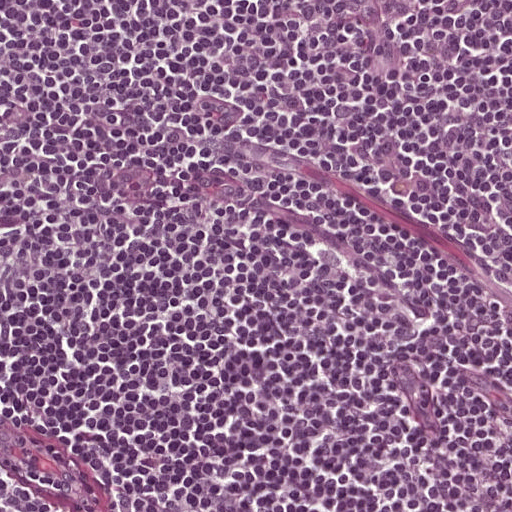
Lymph node section stained with H&E, from a whole-slide image of a breast-cancer sentinel node. Magnification about 20×, about 0.25 mm across the frame.